This is a crop of a whole-slide image: an H&E-stained breast-cancer sentinel lymph node section at roughly 2.5× magnification (the crop spans about 2.0 mm).
Question: 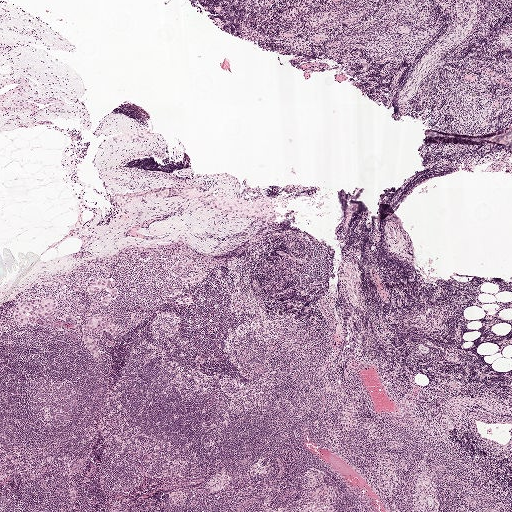
What fraction of the image area is metastatic tumour?

Choices:
 (A) about 25% to 45%
 (B) about 5% or less
 (C) about 50% or more
 (D) about 10% to 20%
 (E) none: no tumour is outlined

Answer: (B) about 5% or less
Under 5% of the field is tumour.
Seven metastatic tumour regions, each outlined as a closed clockwise path in crop pixels (x, y), largest first: region 1: (50, 295), (55, 299), (56, 304), (53, 312), (44, 318), (36, 321), (34, 325), (20, 325), (14, 322), (14, 311), (17, 305), (31, 296), (37, 298); region 2: (88, 278), (107, 278), (112, 280), (118, 290), (117, 297), (105, 304), (102, 304), (100, 301), (108, 293), (107, 290), (101, 288), (94, 295), (89, 295), (85, 289); region 3: (108, 314), (109, 321), (114, 323), (115, 326), (115, 331), (109, 333), (98, 328), (93, 330), (87, 329), (86, 325), (88, 321), (95, 315); region 4: (81, 334), (94, 337), (97, 339), (97, 356), (96, 359), (92, 358), (83, 340), (79, 337); region 5: (182, 262), (190, 262), (191, 263), (191, 266), (188, 269), (183, 272), (178, 272), (173, 272), (172, 270), (173, 267); region 6: (189, 293), (190, 296), (191, 301), (190, 302), (186, 303), (181, 303), (177, 302), (176, 299), (178, 297), (183, 297), (186, 296), (187, 294); region 7: (179, 249), (186, 249), (194, 252), (196, 255), (196, 257), (194, 257), (190, 257), (187, 255), (184, 254), (179, 250).